Question: 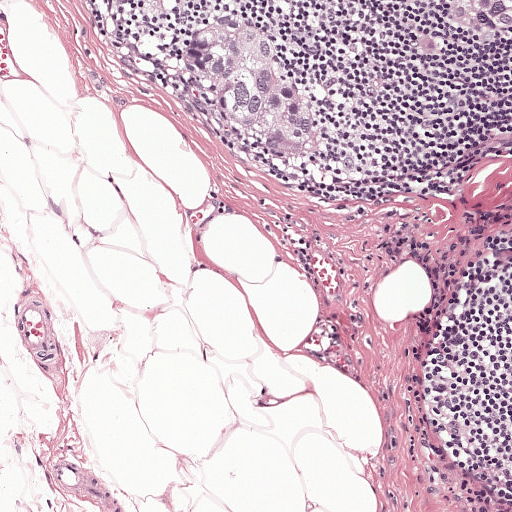
Lymph node section stained with H&E, from a whole-slide image of a breast-cancer sentinel node. Magnification about 10×, about 0.5 mm across the frame.
Estimate the proportion of this field that is metastatic tumour.

Choices:
 (A) about 50% or more
 (B) about 10% to 20%
 (C) none: no tumour is outlined
 (D) about 25% to 45%
 (E) about 5% or less

Answer: (E) about 5% or less
About 5% of the field is tumour.
Two metastatic tumour regions, each outlined as a closed clockwise path in crop pixels (x, y), largest first: region 1: (220, 12), (262, 19), (281, 36), (312, 96), (321, 123), (323, 152), (313, 161), (301, 160), (232, 129), (186, 97), (172, 72), (172, 40), (184, 28); region 2: (451, 0), (511, 0), (511, 36), (484, 38), (456, 28), (444, 30), (452, 38), (452, 52), (442, 57), (426, 57), (413, 50), (413, 38), (436, 30), (433, 18).